A 0.46-mm field of an H&E-stained sentinel lymph node from a breast-cancer patient (whole-slide image), shown at about 10×.
Image:
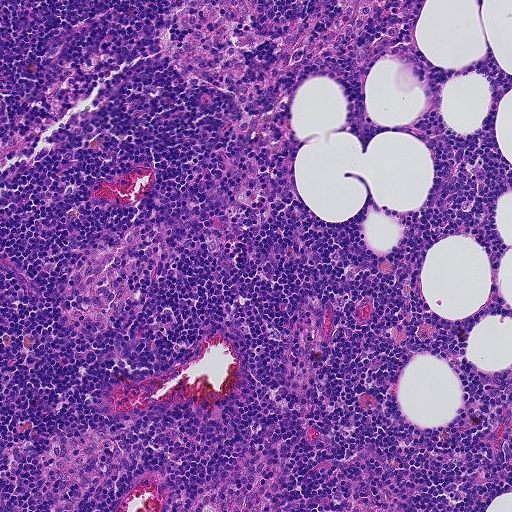
Question:
Does this lymph node field contain metastatic tumour?
Answer:
No, this field holds no outlined metastasis.